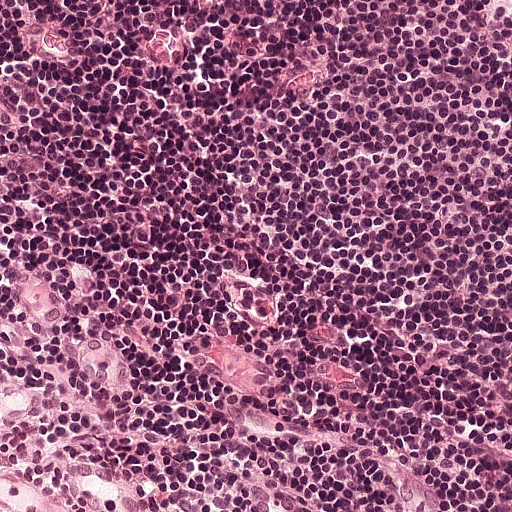
H&E-stained section of a sentinel lymph node (breast cancer), from a whole-slide image, viewed at about 20×: the field is about 0.25 mm across.
Question: Is there metastatic carcinoma in this field?
Answer: No. No metastatic tumour is outlined in this field.